H&E-stained section of a sentinel lymph node (breast cancer), from a whole-slide image, viewed at about 20×: the field is about 0.25 mm across.
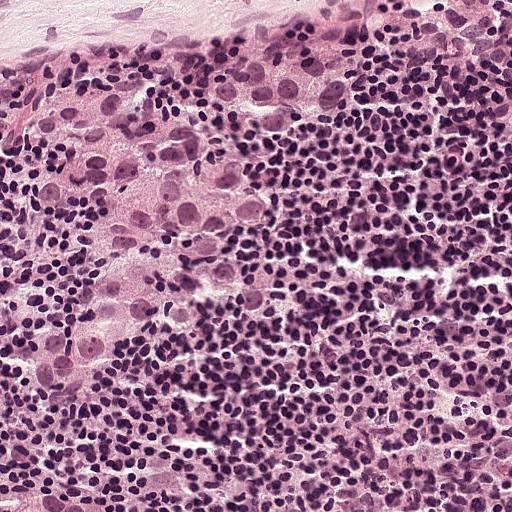
This field holds annotated metastatic tumour.
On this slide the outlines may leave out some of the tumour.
Boundaries of four metastatic tumour regions, simplified and listed clockwise, largest first: region 1: (88, 80), (154, 94), (223, 131), (272, 198), (262, 231), (228, 234), (223, 252), (272, 276), (260, 314), (208, 294), (188, 330), (145, 327), (99, 394), (64, 415), (23, 378), (26, 353), (93, 277), (92, 206), (31, 207), (36, 183), (77, 141), (40, 148), (20, 124), (31, 104); region 2: (312, 47), (330, 55), (355, 78), (352, 114), (321, 118), (266, 135), (207, 98), (214, 74), (252, 58), (282, 58); region 3: (72, 481), (106, 500), (109, 511), (5, 511), (18, 493), (44, 484); region 4: (0, 304), (12, 310), (0, 324).
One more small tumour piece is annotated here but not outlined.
The annotated tumour makes up about 25% of the crop.